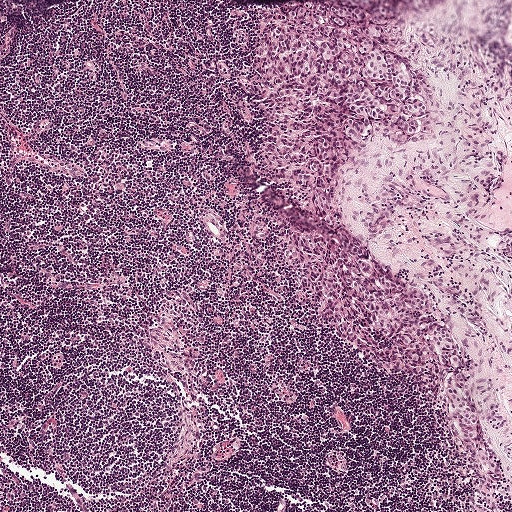
This is a crop of a whole-slide image: an H&E-stained breast-cancer sentinel lymph node section at roughly 5× magnification (the crop spans about 1 mm).
Two metastatic tumour regions, each outlined as a closed clockwise path in crop pixels (x, y), largest first: region 1: (276, 3), (350, 8), (380, 20), (391, 51), (420, 72), (432, 109), (416, 144), (396, 145), (376, 133), (345, 159), (336, 173), (343, 220), (337, 229), (268, 165), (258, 19); region 2: (294, 226), (332, 241), (337, 240), (335, 233), (347, 234), (445, 314), (466, 358), (483, 439), (496, 454), (503, 480), (490, 477), (456, 440), (445, 413), (439, 362), (393, 373), (374, 368), (333, 329), (288, 240).
The annotated tumour makes up about 15% of the crop.